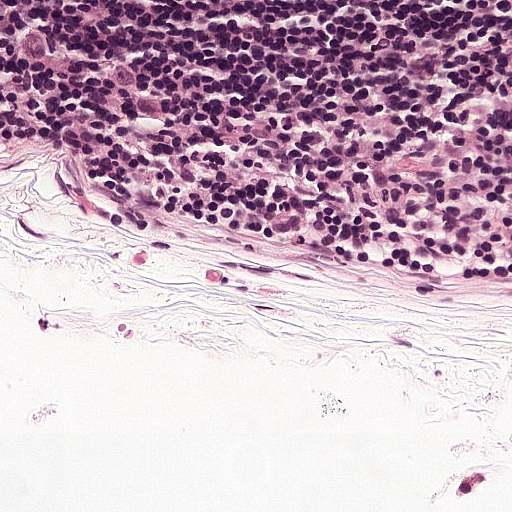
Lymph node section stained with H&E, from a whole-slide image of a breast-cancer sentinel node. Magnification about 20×, about 0.25 mm across the frame.
Question: Show where the tumour is in this image.
Answer: Metastatic tumour outline, simplified to 10 points and listed clockwise in crop pixels (x, y): (510, 20), (511, 288), (314, 244), (273, 225), (230, 173), (227, 120), (251, 94), (286, 78), (366, 77), (466, 47).
The annotated tumour makes up about 20% of the crop.